H&E-stained section of a sentinel lymph node (breast cancer), from a whole-slide image, viewed at about 10×: the field is about 0.5 mm across.
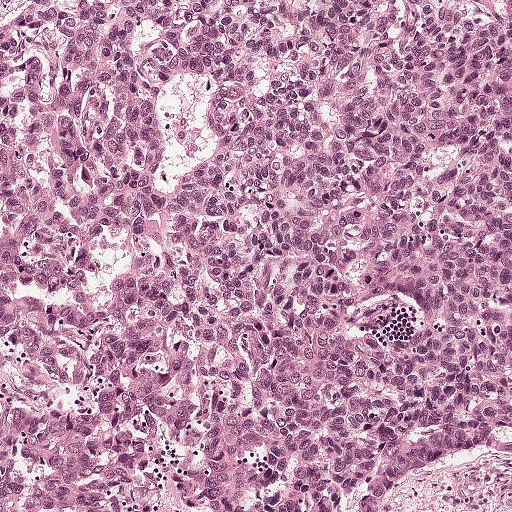
Metastatic tumour is annotated in this field.
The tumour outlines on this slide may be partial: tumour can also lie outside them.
The outlined metastatic tumour's edge, as a closed clockwise path of 12 points: (511, 0), (511, 453), (448, 468), (389, 511), (216, 511), (216, 438), (181, 328), (179, 259), (181, 182), (209, 107), (182, 56), (177, 2).
The annotated tumour makes up about 60% of the crop.